Image:
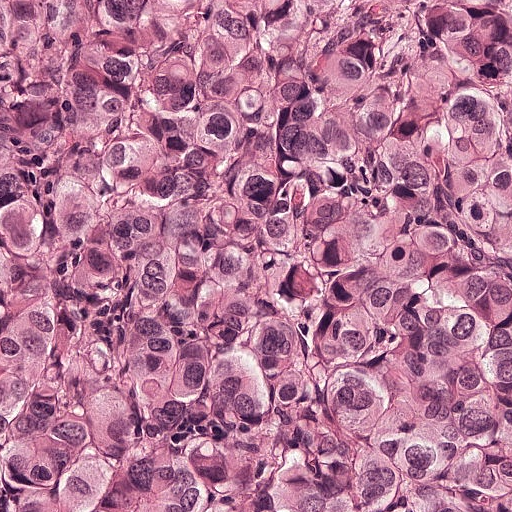
Lymph node section stained with H&E, from a whole-slide image of a breast-cancer sentinel node. Magnification about 20×, about 0.25 mm across the frame.
Question:
Describe where the metastatic carcinoma lies in this crop.
Answer:
Metastatic tumour covers the whole field.
Tumour covers over 95% of the frame.